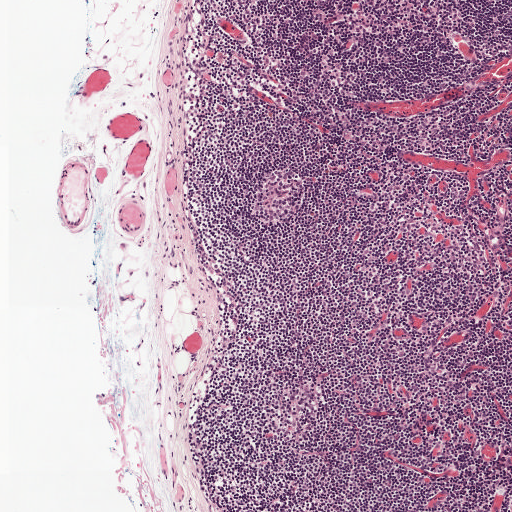
H&E-stained section of a sentinel lymph node (breast cancer), from a whole-slide image, viewed at about 5×: the field is about 1 mm across.